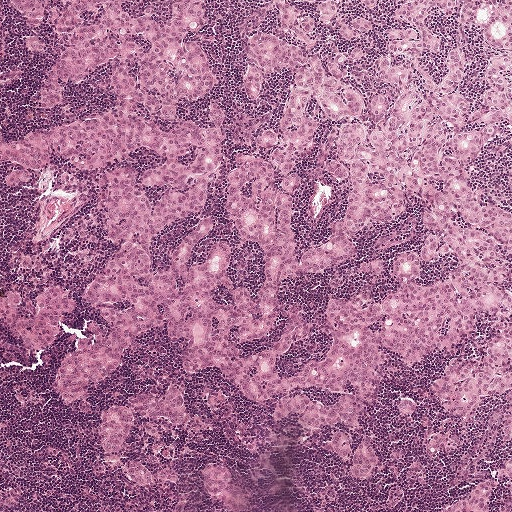
H&E-stained section of a sentinel lymph node (breast cancer), from a whole-slide image, viewed at about 5×: the field is about 1 mm across.
Question: Describe where the metastatic carcinoma lies in this crop.
Answer: Eight metastatic tumour regions, each outlined as a closed clockwise path in crop pixels (x, y), largest first: region 1: (167, 386), (176, 388), (185, 418), (157, 435), (149, 436), (142, 428), (140, 417), (131, 415), (130, 436), (126, 448), (111, 454), (104, 452), (101, 446), (101, 438), (96, 432), (97, 422), (103, 408), (121, 404), (133, 394), (157, 396), (162, 393); region 2: (47, 286), (64, 286), (72, 295), (73, 308), (70, 313), (61, 312), (53, 343), (46, 348), (27, 349), (1, 321), (0, 294), (5, 293), (7, 289), (14, 292), (20, 299), (20, 304), (14, 310), (18, 316), (34, 313), (38, 294); region 3: (215, 464), (224, 470), (229, 476), (228, 484), (237, 486), (248, 496), (249, 510), (234, 511), (218, 501), (206, 495), (201, 480), (202, 468), (205, 465); region 4: (490, 474), (500, 474), (504, 477), (505, 486), (492, 511), (437, 511), (442, 506), (456, 502), (477, 490); region 5: (344, 432), (351, 439), (352, 454), (362, 442), (371, 445), (373, 458), (369, 471), (364, 477), (356, 477), (351, 473), (351, 461), (331, 454), (330, 439), (332, 435); region 6: (442, 431), (454, 436), (460, 443), (451, 452), (441, 457), (435, 457), (426, 455), (424, 451), (425, 441), (433, 433); region 7: (132, 460), (146, 468), (151, 474), (152, 483), (143, 486), (136, 486), (129, 481), (120, 468), (121, 463); region 8: (400, 398), (406, 398), (416, 404), (416, 409), (415, 414), (410, 416), (406, 416), (400, 414), (395, 406).
One more annotated tumour region covers about 50% of the frame and lies across most of its width and height.
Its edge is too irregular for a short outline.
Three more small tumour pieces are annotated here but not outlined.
The annotated tumour makes up about 55% of the crop.

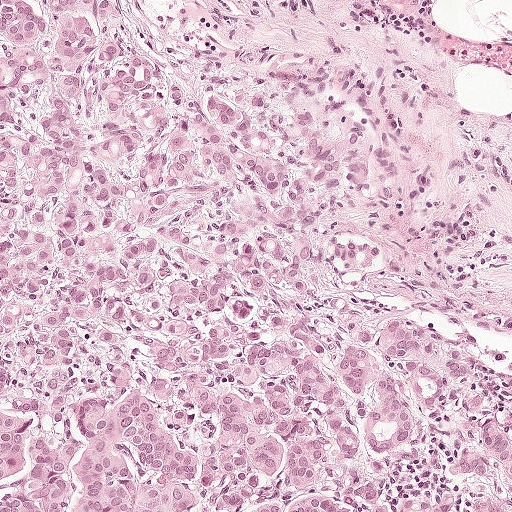
H&E-stained section of a sentinel lymph node (breast cancer), from a whole-slide image, viewed at about 10×: the field is about 0.5 mm across.
Question: Describe where the metastatic carcinoma lies in this crop.
Answer: One metastatic tumour region; its boundary, reduced to 14 corners and listed clockwise: (0, 0), (122, 0), (134, 26), (170, 53), (327, 78), (377, 168), (366, 198), (320, 244), (320, 282), (510, 360), (492, 372), (511, 382), (511, 511), (0, 511).
Tumour covers about 75% of the frame.

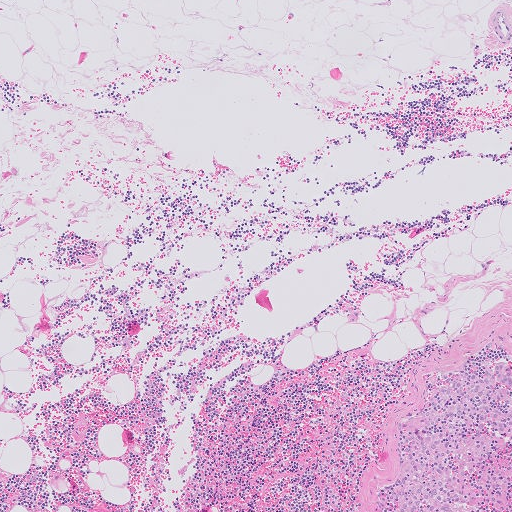
Lymph node section stained with H&E, from a whole-slide image of a breast-cancer sentinel node. Magnification about 5×, about 1.0 mm across the frame.
Question: Describe where the metastatic carcinoma lies in this crop.
Answer: Outlines of two tumour regions, largest first (closed clockwise paths, crop pixels): region 1: (503, 358), (511, 362), (511, 388), (503, 388), (495, 378), (490, 365); region 2: (416, 415), (424, 416), (432, 421), (426, 430), (415, 434), (400, 430), (397, 425), (403, 418).
Under 5% of the image area is annotated as tumour.

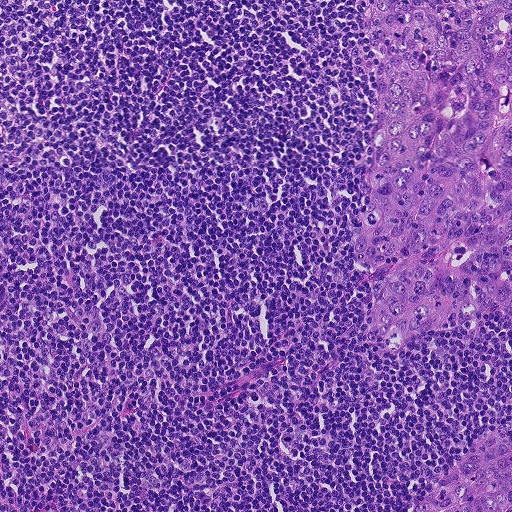
A 0.46-mm field of an H&E-stained sentinel lymph node from a breast-cancer patient (whole-slide image), shown at about 10×.
Question: Describe where the metastatic carcinoma lies in this crop.
Answer: Outlines of two tumour regions, largest first (closed clockwise paths, crop pixels): region 1: (359, 0), (511, 0), (511, 318), (495, 312), (406, 347), (360, 336), (383, 275), (355, 269), (350, 250), (362, 221), (372, 74), (380, 60); region 2: (511, 415), (511, 511), (410, 511), (464, 453).
About 20% of this field is tumour.